A 0.5-mm field of an H&E-stained sentinel lymph node from a breast-cancer patient (whole-slide image), shown at about 10×.
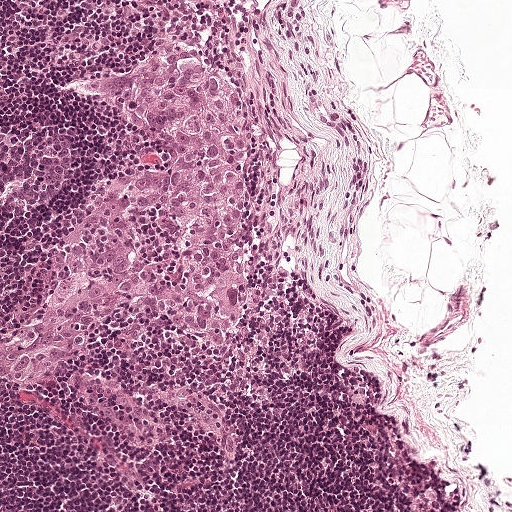
The outlined metastatic tumour's edge, as a closed clockwise path of 19 points: (164, 47), (213, 58), (252, 101), (261, 310), (246, 333), (201, 344), (134, 298), (66, 373), (40, 388), (18, 386), (0, 376), (0, 332), (41, 305), (64, 274), (100, 194), (126, 176), (171, 165), (151, 128), (85, 82).
The annotated tumour makes up about 20% of the crop.